Question: 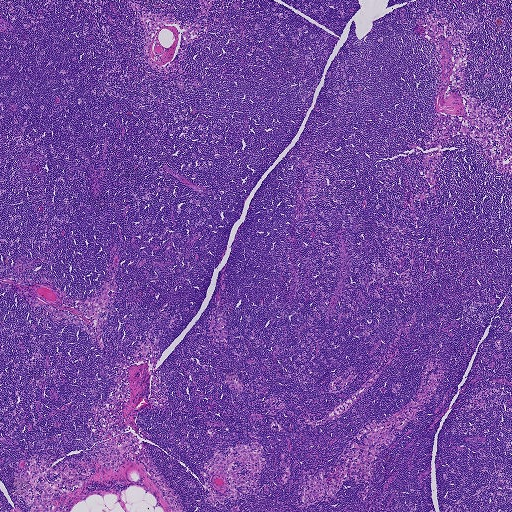
Which magnification is this H&E lymph node field most likely shown at?

Choices:
 (A) about 5×
 (B) about 2.5×
 (C) about 20×
 (D) about 40×
 (E) about 10×

Answer: (B) about 2.5×
H&E-stained section of a sentinel lymph node (breast cancer), from a whole-slide image, viewed at about 2.5×: the field is about 1.9 mm across.